Question: 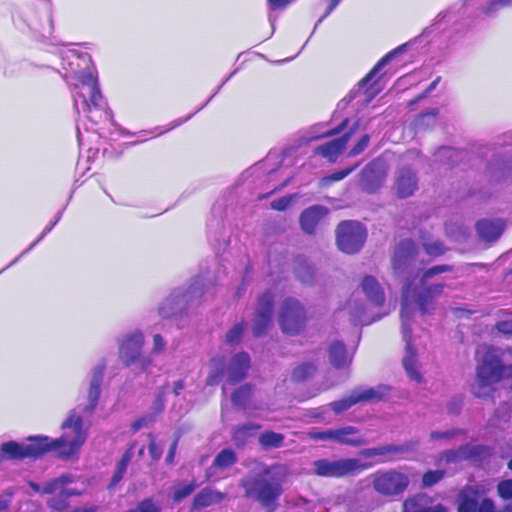
About what magnification does this crop show?

Choices:
 (A) about 2.5×
 (B) about 5×
 (C) about 20×
 (D) about 10×
 (E) about 40×

Answer: (E) about 40×
A 0.12-mm field of an H&E-stained sentinel lymph node from a breast-cancer patient (whole-slide image), shown at about 40×.
Metastatic tumour outline, simplified to 15 points and listed clockwise in crop pixels (x, y): (466, 132), (511, 134), (511, 246), (487, 263), (452, 263), (419, 287), (346, 386), (251, 420), (212, 412), (199, 391), (196, 351), (244, 249), (247, 196), (355, 170), (379, 148).
Tumour covers about 20% of the frame.